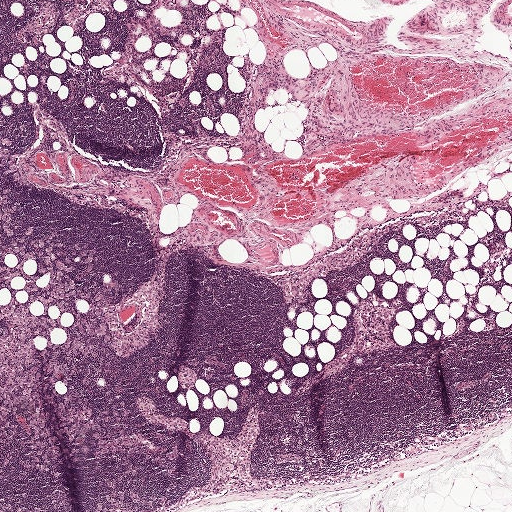
A 2.0-mm field of an H&E-stained sentinel lymph node from a breast-cancer patient (whole-slide image), shown at about 2.5×.
Metastatic tumour is annotated in this field.
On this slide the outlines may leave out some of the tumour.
Outlines of two tumour regions, largest first (closed clockwise paths, crop pixels): region 1: (0, 189), (13, 207), (18, 231), (50, 247), (76, 285), (106, 304), (106, 343), (52, 388), (62, 395), (77, 394), (88, 408), (92, 442), (70, 466), (52, 469), (32, 462), (0, 433), (0, 304), (9, 304), (11, 293), (0, 290); region 2: (0, 138), (2, 138), (10, 142), (9, 150), (14, 157), (14, 165), (9, 174), (0, 173).
Region 1 encloses 11 non-tumour holes totalling about 15% of its area.
About 5% of the image area is annotated as tumour.